Question: 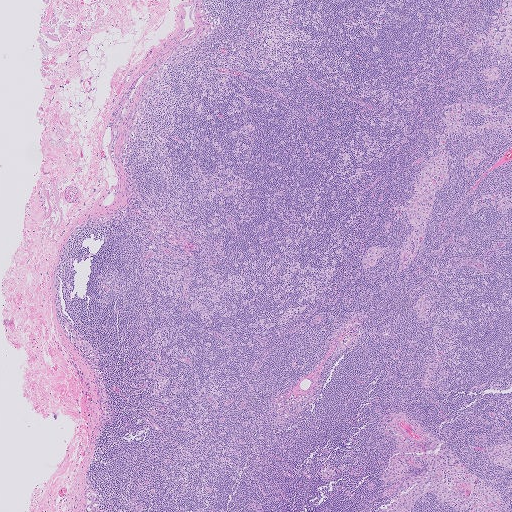
About what magnification does this crop show?

Choices:
 (A) about 40×
 (B) about 2.5×
 (C) about 10×
 (D) about 20×
 (E) about 5×

Answer: (B) about 2.5×
A 2.0-mm field of an H&E-stained sentinel lymph node from a breast-cancer patient (whole-slide image), shown at about 2.5×.
One metastatic tumour region; its boundary, reduced to 15 corners and listed clockwise: (127, 101), (129, 102), (129, 110), (120, 124), (118, 138), (115, 145), (114, 153), (115, 161), (113, 162), (109, 152), (110, 144), (112, 139), (113, 129), (122, 107), (125, 102).
The annotated tumour makes up under 5% of the crop.